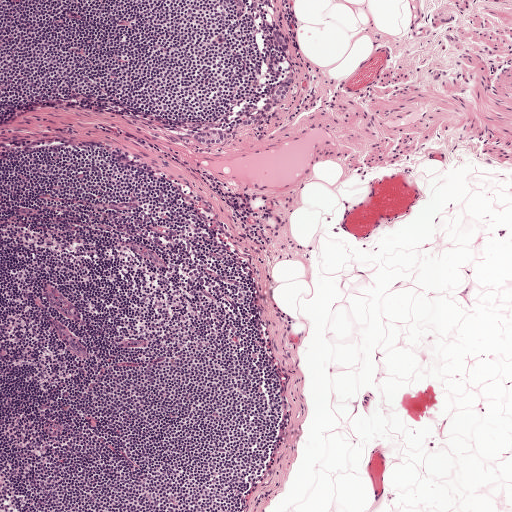
A 1-mm field of an H&E-stained sentinel lymph node from a breast-cancer patient (whole-slide image), shown at about 5×.
Three metastatic tumour regions, each outlined as a closed clockwise path in crop pixels (x, y), largest first: region 1: (290, 74), (293, 82), (290, 90), (281, 102), (264, 118), (257, 122), (250, 124), (242, 124), (243, 120), (254, 115), (260, 110); region 2: (221, 130), (226, 132), (226, 138), (223, 144), (202, 144), (195, 142), (192, 137), (198, 131); region 3: (274, 28), (280, 30), (288, 36), (288, 50), (284, 54), (277, 46), (273, 38).
Under 5% of this field is tumour.